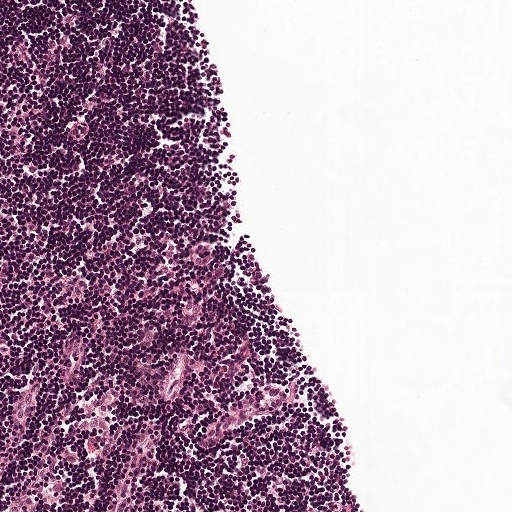
Lymph node section stained with H&E, from a whole-slide image of a breast-cancer sentinel node. Magnification about 10×, about 0.5 mm across the frame.